Image:
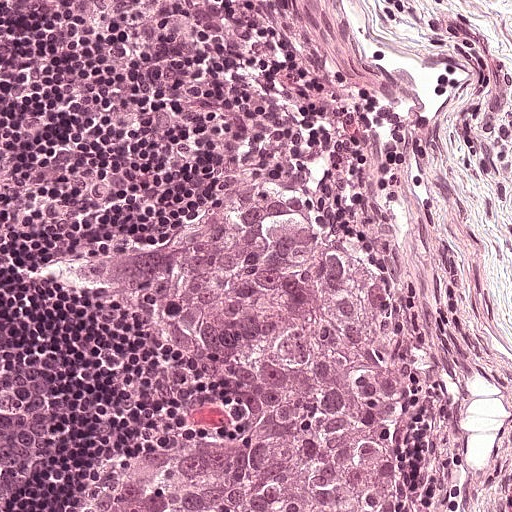
A 0.25-mm field of an H&E-stained sentinel lymph node from a breast-cancer patient (whole-slide image), shown at about 20×.
Question:
Does this lymph node field contain metastatic tumour?
Answer:
Yes.
One metastatic tumour region; its boundary, reduced to 12 corners and listed clockwise: (236, 192), (307, 200), (392, 265), (414, 312), (415, 511), (90, 511), (140, 460), (246, 432), (250, 416), (210, 354), (88, 281), (78, 262).
Tumour covers about 30% of the frame.

Image:
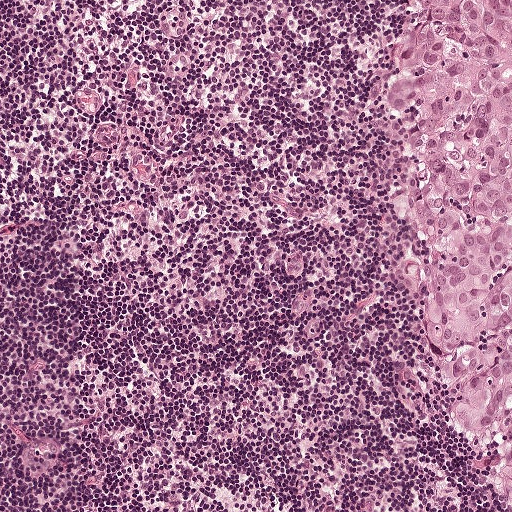
This is a crop of a whole-slide image: an H&E-stained breast-cancer sentinel lymph node section at roughly 10× magnification (the crop spans about 0.5 mm).
Question:
Does this lymph node field contain metastatic tumour?
Answer:
Yes.
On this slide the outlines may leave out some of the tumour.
Tumour region outline (a closed clockwise path, crop pixels): (511, 0), (511, 511), (498, 511), (482, 464), (452, 431), (430, 353), (434, 326), (426, 329), (410, 304), (385, 239), (396, 168), (386, 112), (406, 21), (401, 1).
About 20% of the image area is annotated as tumour.

Image:
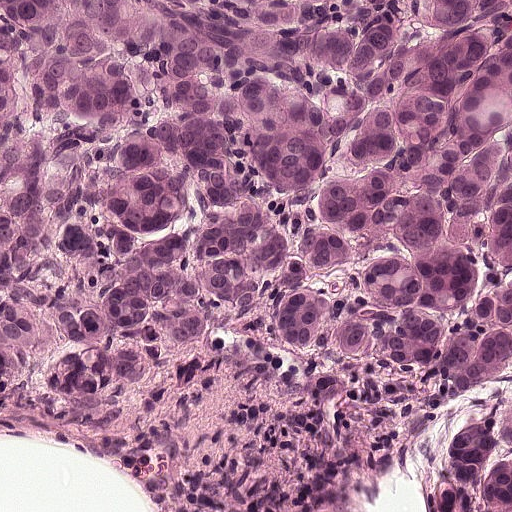
Lymph node section stained with H&E, from a whole-slide image of a breast-cancer sentinel node. Magnification about 20×, about 0.25 mm across the frame.
Question:
Does this lymph node field contain metastatic tumour?
Answer:
Yes.
One metastatic tumour region; its boundary, reduced to 11 corners and listed clockwise: (0, 0), (511, 0), (511, 511), (432, 511), (360, 423), (328, 416), (316, 426), (264, 398), (219, 395), (106, 428), (1, 408).
Tumour covers about 85% of the frame.

Image:
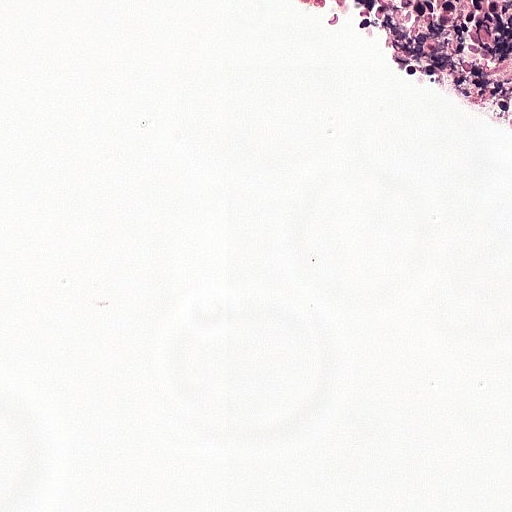
This is a crop of a whole-slide image: an H&E-stained breast-cancer sentinel lymph node section at roughly 20× magnification (the crop spans about 0.25 mm).
Question:
Does this lymph node field contain metastatic tumour?
Answer:
Yes.
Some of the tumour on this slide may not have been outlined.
Metastatic tumour outline, simplified to 10 points and listed clockwise in crop pixels (x, y): (271, 0), (511, 0), (511, 118), (500, 125), (482, 125), (429, 114), (366, 64), (337, 31), (319, 20), (285, 15).
About 5% of the image area is annotated as tumour.